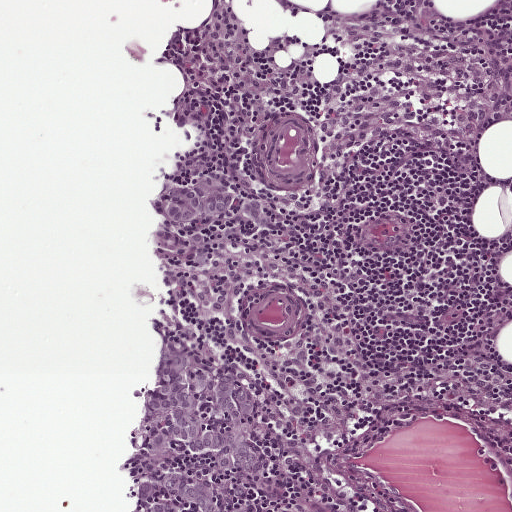
A 0.5-mm field of an H&E-stained sentinel lymph node from a breast-cancer patient (whole-slide image), shown at about 10×.
Outlines of four tumour regions, largest first (closed clockwise paths, crop pixels): region 1: (176, 350), (208, 374), (234, 378), (252, 398), (256, 410), (250, 436), (262, 459), (262, 475), (224, 469), (220, 452), (194, 450), (174, 438), (160, 448), (146, 449), (140, 442), (174, 426), (166, 410), (141, 407), (131, 398), (140, 386), (156, 384), (164, 351); region 2: (208, 173), (220, 174), (231, 182), (235, 194), (230, 206), (214, 216), (199, 214), (189, 222), (174, 222), (165, 211), (165, 195), (179, 188), (200, 183); region 3: (164, 471), (178, 471), (189, 478), (215, 502), (217, 509), (217, 511), (211, 511), (194, 502), (180, 500), (169, 495), (164, 483); region 4: (143, 481), (150, 482), (154, 490), (151, 497), (139, 501), (138, 510), (163, 499), (171, 511), (130, 511), (134, 504), (138, 490).
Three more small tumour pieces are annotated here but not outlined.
About 5% of this field is tumour.